Image:
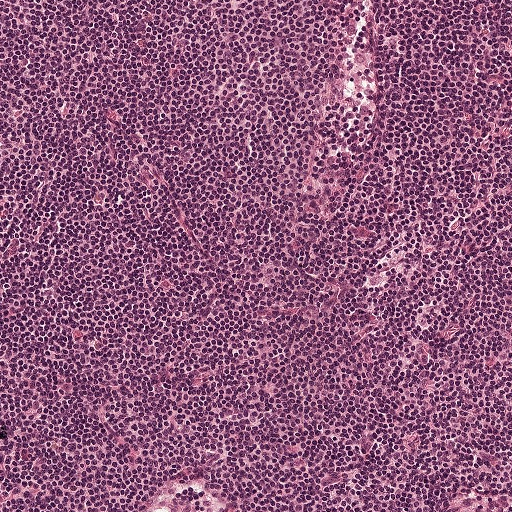
This is a crop of a whole-slide image: an H&E-stained breast-cancer sentinel lymph node section at roughly 10× magnification (the crop spans about 0.5 mm).
Question:
Does this lymph node field contain metastatic tumour?
Answer:
No: no metastatic tumour is outlined anywhere in this field.